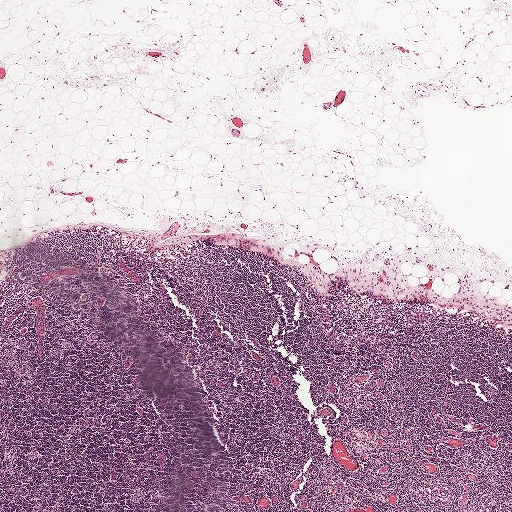
A 2.0-mm field of an H&E-stained sentinel lymph node from a breast-cancer patient (whole-slide image), shown at about 2.5×.